Image:
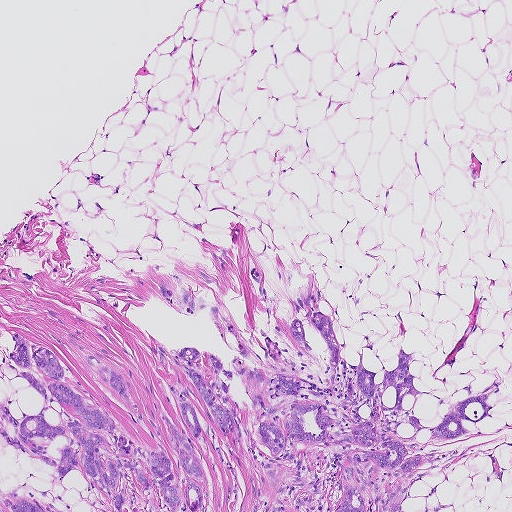
Lymph node section stained with H&E, from a whole-slide image of a breast-cancer sentinel node. Magnification about 5×, about 0.93 mm across the frame.
Question:
Show where the tumour is in this image.
Answer:
Outlines of three tumour regions, largest first (closed clockwise paths, crop pixels): region 1: (159, 283), (212, 304), (255, 355), (322, 384), (320, 333), (306, 322), (305, 352), (289, 330), (296, 296), (323, 290), (345, 361), (364, 352), (377, 383), (400, 344), (416, 351), (427, 427), (502, 383), (486, 402), (494, 419), (462, 421), (472, 434), (419, 432), (430, 452), (458, 453), (416, 471), (403, 511), (242, 511), (249, 453), (158, 343), (199, 350), (206, 381), (203, 351), (222, 360), (248, 433), (254, 409), (206, 309), (181, 313); region 2: (14, 331), (56, 354), (64, 370), (59, 382), (116, 425), (114, 433), (100, 432), (111, 447), (135, 459), (161, 451), (80, 353), (108, 364), (176, 467), (158, 407), (180, 432), (162, 380), (174, 384), (174, 376), (199, 421), (198, 443), (193, 440), (205, 483), (203, 509), (131, 511), (128, 505), (117, 511), (79, 471), (61, 484), (53, 479), (56, 465), (0, 439), (0, 404), (22, 419), (39, 415), (42, 406), (18, 372), (27, 370), (8, 353); region 3: (0, 489), (2, 494), (8, 498), (17, 500), (25, 498), (34, 500), (42, 506), (52, 503), (63, 511), (13, 511), (6, 506), (0, 494).
Tumour covers about 20% of the frame.